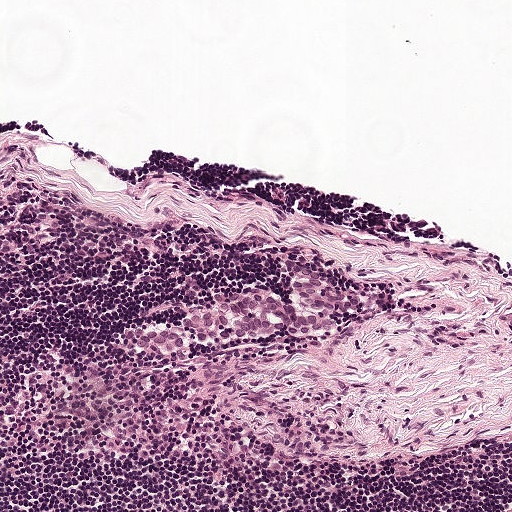
Lymph node section stained with H&E, from a whole-slide image of a breast-cancer sentinel node. Magnification about 10×, about 0.5 mm across the frame.
Metastatic tumour is annotated in this field.
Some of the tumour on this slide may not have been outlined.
The outlined metastatic tumour's edge, as a closed clockwise path of 20 points: (319, 278), (364, 305), (341, 311), (341, 324), (329, 332), (278, 328), (230, 342), (193, 343), (177, 354), (158, 347), (134, 348), (126, 335), (125, 330), (136, 324), (176, 321), (218, 292), (267, 288), (289, 299), (293, 298), (291, 281).
About 5% of the image area is annotated as tumour.